Image:
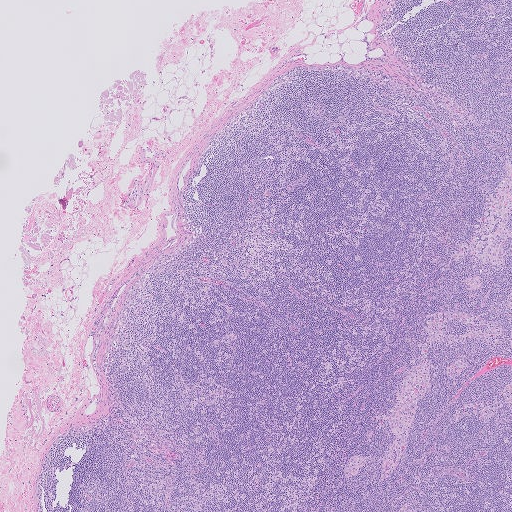
H&E-stained section of a sentinel lymph node (breast cancer), from a whole-slide image, viewed at about 2.5×: the field is about 2.0 mm across.
Question:
Which parts of this field are metastatic tumour? Answer with the outline of each region, in pixels.
Answer:
The outlined metastatic tumour's edge, as a closed clockwise path of 15 points: (109, 310), (111, 311), (111, 319), (102, 333), (100, 347), (97, 354), (96, 362), (97, 370), (95, 371), (91, 362), (92, 353), (94, 348), (95, 338), (104, 316), (107, 311).
Under 5% of this field is tumour.